Question: 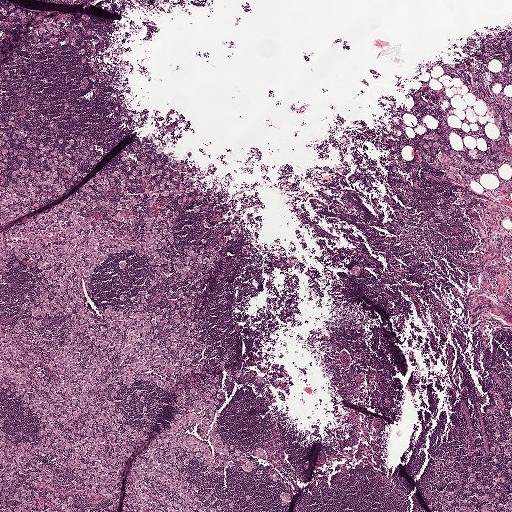
Which magnification is this H&E lymph node field most likely shown at?

Choices:
 (A) about 2.5×
 (B) about 20×
 (C) about 40×
 (D) about 5×
 (E) about 10×

Answer: (A) about 2.5×
A 2.0-mm field of an H&E-stained sentinel lymph node from a breast-cancer patient (whole-slide image), shown at about 2.5×.
Metastatic tumour is annotated in this field.
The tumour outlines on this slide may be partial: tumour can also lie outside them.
Boundaries of three metastatic tumour regions, simplified and listed clockwise, largest first: region 1: (111, 150), (166, 162), (198, 188), (175, 240), (217, 259), (202, 324), (223, 368), (218, 432), (259, 471), (223, 467), (208, 480), (184, 461), (180, 477), (232, 511), (121, 511), (133, 462), (188, 385), (218, 368), (189, 372), (167, 394), (130, 385), (117, 394), (115, 409), (142, 439), (123, 466), (115, 511), (0, 511), (0, 420), (23, 444), (38, 425), (0, 393), (0, 314), (34, 303), (40, 272), (12, 259), (0, 284), (0, 235), (60, 205), (121, 155); region 2: (0, 114), (25, 124), (52, 140), (111, 150), (79, 184), (45, 204), (0, 224); region 3: (468, 473), (478, 476), (511, 495), (511, 511), (443, 511), (450, 497).
The annotated tumour makes up about 25% of the crop.
Question: 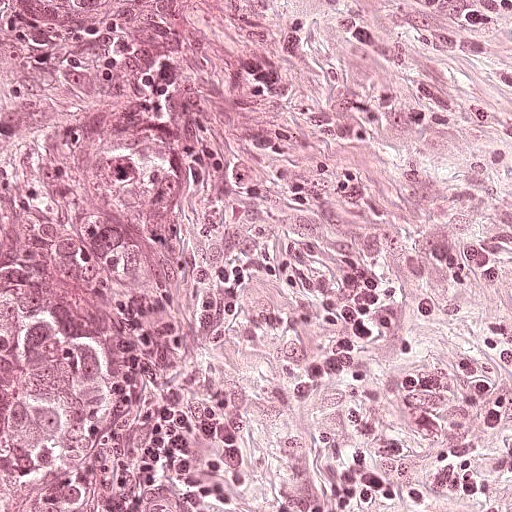
Which magnification is this H&E lymph node field most likely shown at?

Choices:
 (A) about 10×
 (B) about 20×
 (C) about 5×
 (D) about 2.5×
 (E) about 40×

Answer: (B) about 20×
A 0.25-mm field of an H&E-stained sentinel lymph node from a breast-cancer patient (whole-slide image), shown at about 20×.
One metastatic tumour region; its boundary, reduced to 7 corners and listed clockwise: (0, 0), (268, 0), (275, 167), (259, 315), (194, 460), (142, 509), (0, 511).
Tumour covers about 50% of the frame.
Question: 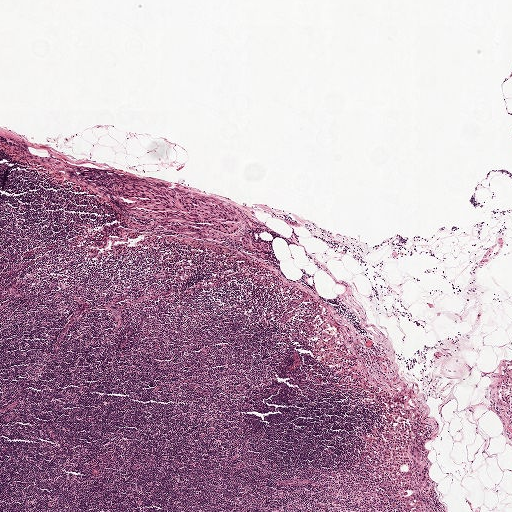
Which magnification is this H&E lymph node field most likely shown at?

Choices:
 (A) about 20×
 (B) about 40×
 (C) about 5×
 (D) about 10×
 (E) about 2.5×

Answer: (E) about 2.5×
A 2.0-mm field of an H&E-stained sentinel lymph node from a breast-cancer patient (whole-slide image), shown at about 2.5×.
Tumour region outline (a closed clockwise path, crop pixels): (115, 175), (154, 176), (192, 192), (202, 192), (223, 202), (237, 216), (235, 233), (221, 238), (210, 238), (185, 236), (159, 228), (138, 216), (119, 199), (110, 179).
Tumour covers under 5% of the frame.
Question: 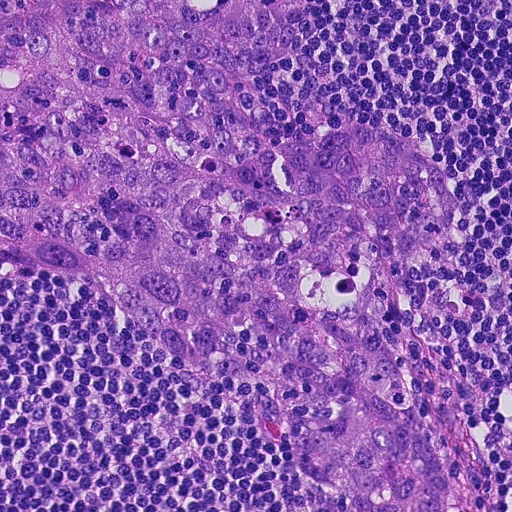
Which magnification is this H&E lymph node field most likely shown at?

Choices:
 (A) about 20×
 (B) about 5×
 (C) about 40×
 (D) about 10×
 (E) about 2.5×

Answer: (A) about 20×
Lymph node section stained with H&E, from a whole-slide image of a breast-cancer sentinel node. Magnification about 20×, about 0.23 mm across the frame.
The outlined metastatic tumour's edge, as a closed clockwise path of 18 points: (0, 0), (302, 0), (304, 20), (270, 55), (222, 67), (224, 116), (268, 140), (366, 120), (452, 171), (448, 220), (414, 258), (406, 306), (492, 511), (312, 511), (275, 422), (192, 371), (117, 304), (0, 252).
Tumour covers about 55% of the frame.